Question: 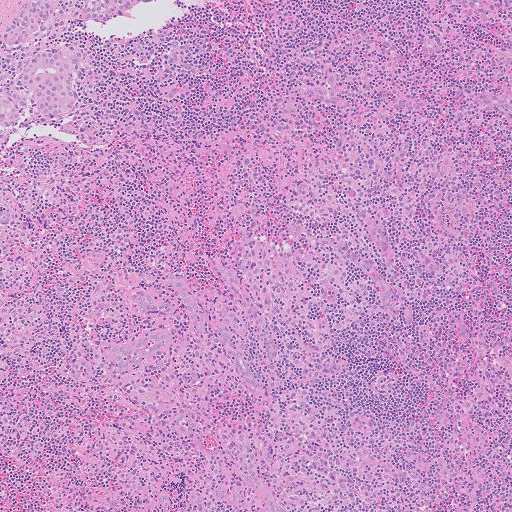
Lymph node section stained with H&E, from a whole-slide image of a breast-cancer sentinel node. Magnification about 5×, about 1.0 mm across the frame.
About how much of this crop is taken up by metastatic carcinoma?

Choices:
 (A) none: no tumour is outlined
 (B) about 10% to 20%
 (C) about 25% to 45%
 (D) about 5% or less
 (E) about 50% or more

Answer: (D) about 5% or less
About 5% of the field is tumour.
Outlines of three tumour regions, largest first (closed clockwise paths, crop pixels): region 1: (63, 42), (85, 51), (91, 66), (81, 86), (82, 101), (67, 117), (0, 130), (0, 84), (27, 56); region 2: (24, 0), (80, 0), (63, 17), (24, 44), (17, 45), (3, 44), (2, 29); region 3: (82, 0), (162, 0), (134, 8), (100, 23), (84, 22), (79, 17), (78, 9).